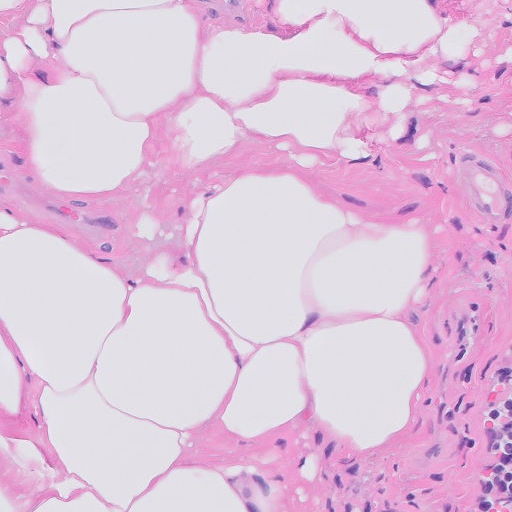
This is a crop of a whole-slide image: an H&E-stained breast-cancer sentinel lymph node section at roughly 20× magnification (the crop spans about 0.26 mm).